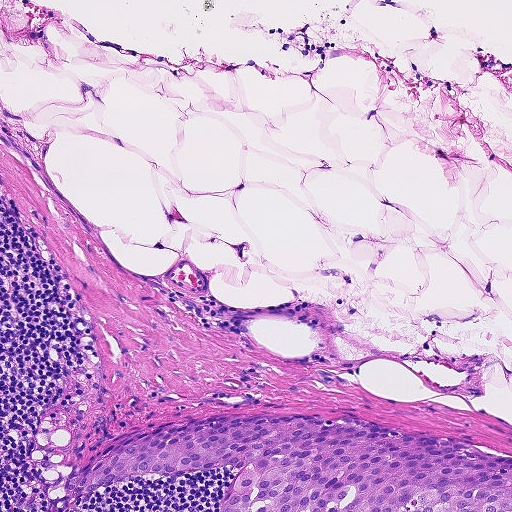
This is a crop of a whole-slide image: an H&E-stained breast-cancer sentinel lymph node section at roughly 10× magnification (the crop spans about 0.46 mm).
Metastatic tumour is annotated in this field.
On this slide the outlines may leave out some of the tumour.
Metastatic tumour outline, simplified to 12 points and listed clockwise in crop pixels (x, y): (245, 411), (329, 413), (511, 452), (511, 511), (220, 511), (242, 469), (229, 464), (131, 477), (69, 497), (67, 481), (88, 456), (120, 438).
The annotated tumour makes up about 10% of the crop.